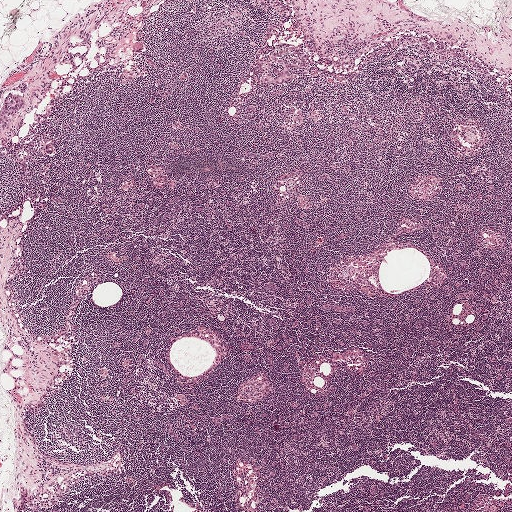
H&E-stained section of a sentinel lymph node (breast cancer), from a whole-slide image, viewed at about 2.5×: the field is about 2.0 mm across.
Outlines of two tumour regions, largest first (closed clockwise paths, crop pixels): region 1: (274, 52), (282, 52), (284, 61), (300, 66), (290, 68), (291, 72), (298, 74), (298, 76), (293, 81), (282, 83), (274, 82), (266, 83), (260, 81), (262, 72), (257, 62), (265, 56), (270, 56); region 2: (28, 81), (26, 106), (14, 118), (10, 126), (5, 129), (0, 129), (0, 110), (7, 91), (20, 82).
Under 5% of this field is tumour.